This is a crop of a whole-slide image: an H&E-stained breast-cancer sentinel lymph node section at roughly 5× magnification (the crop spans about 0.93 mm).
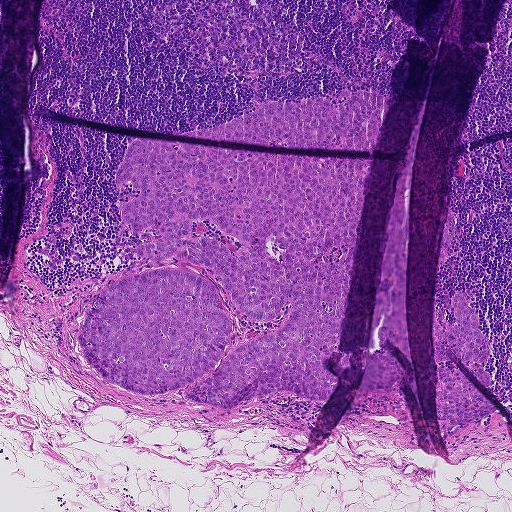
Question: Which parts of this field are metastatic tumour? Answer with the outline of each region, in pixels.
Answer: Three metastatic tumour regions, each outlined as a closed clockwise path in crop pixels (x, y), largest first: region 1: (130, 143), (369, 161), (336, 345), (322, 363), (335, 379), (324, 399), (183, 397), (221, 359), (149, 395), (96, 373), (81, 328), (115, 282), (195, 273), (230, 318), (225, 349), (280, 328), (290, 306), (251, 320), (211, 269), (134, 250), (159, 231), (122, 219), (142, 191), (115, 182); region 2: (358, 91), (388, 95), (372, 150), (216, 140), (184, 134), (226, 122), (272, 100), (288, 103), (316, 96), (340, 104); region 3: (461, 288), (478, 315), (489, 346), (486, 362), (475, 365), (489, 374), (496, 395), (461, 352), (444, 348), (444, 354), (496, 409), (472, 424), (456, 425), (447, 424), (438, 410), (434, 361), (434, 305), (435, 307), (443, 306), (448, 323), (457, 324), (452, 318), (451, 301), (453, 292).
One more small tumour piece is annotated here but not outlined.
About 25% of the image area is annotated as tumour.